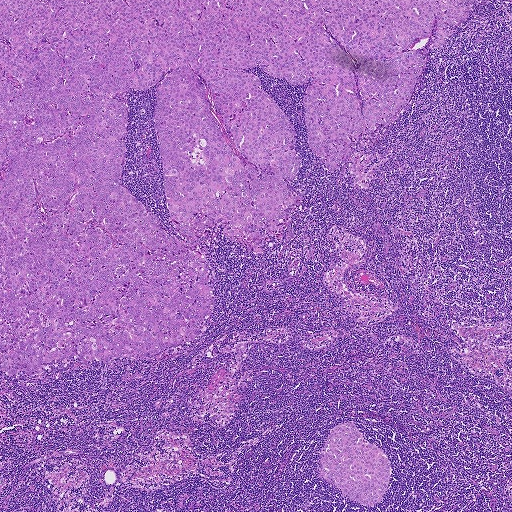
This is a crop of a whole-slide image: an H&E-stained breast-cancer sentinel lymph node section at roughly 2.5× magnification (the crop spans about 1.9 mm).
This field holds annotated metastatic tumour.
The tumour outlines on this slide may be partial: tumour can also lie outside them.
Boundaries of two metastatic tumour regions, simplified and listed clockwise, largest first: region 1: (0, 0), (473, 0), (444, 43), (435, 19), (408, 50), (426, 64), (408, 108), (346, 135), (331, 171), (308, 144), (312, 78), (242, 70), (295, 128), (301, 195), (256, 231), (262, 252), (221, 223), (187, 248), (213, 301), (200, 335), (38, 377), (3, 349); region 2: (348, 421), (355, 425), (364, 442), (382, 450), (389, 464), (389, 476), (382, 498), (369, 507), (344, 496), (336, 487), (323, 479), (320, 468), (322, 448), (328, 433), (336, 424).
About 40% of the image area is annotated as tumour.